Image:
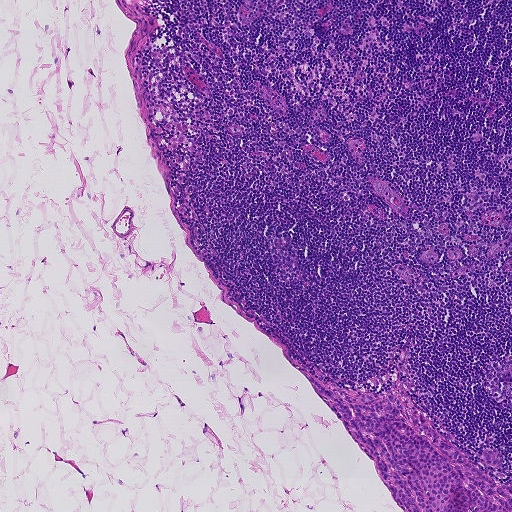
This is a crop of a whole-slide image: an H&E-stained breast-cancer sentinel lymph node section at roughly 5× magnification (the crop spans about 0.93 mm).
Question:
Which parts of this field are metastatic tumour? Answer with the outline of each region, in pixels.
Answer:
Tumour region outline (a closed clockwise path, crop pixels): (283, 352), (303, 371), (320, 380), (399, 395), (481, 469), (482, 455), (489, 448), (499, 450), (504, 458), (502, 468), (485, 466), (482, 470), (497, 484), (511, 478), (511, 511), (405, 511), (386, 491), (372, 460).
About 5% of this field is tumour.